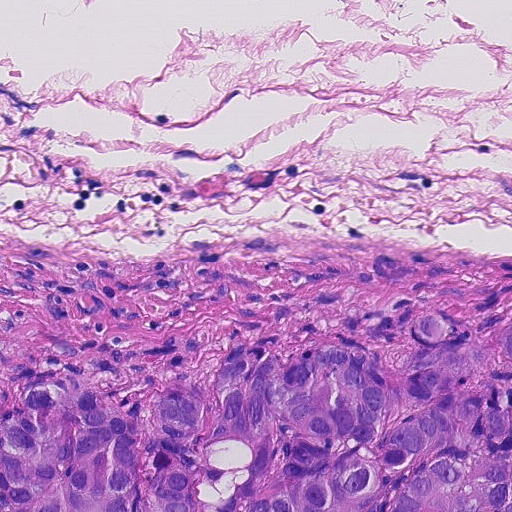
A 0.23-mm field of an H&E-stained sentinel lymph node from a breast-cancer patient (whole-slide image), shown at about 20×.
Question: Where is the metastatic tumour in this field? Give each region's outline as (x, y) pixel points.
Answer: Tumour region outline (a closed clockwise path, crop pixels): (456, 310), (511, 311), (511, 511), (0, 511), (0, 389), (44, 376), (84, 380), (148, 410), (162, 372), (200, 383), (264, 336), (382, 340).
About 30% of the image area is annotated as tumour.